Question: 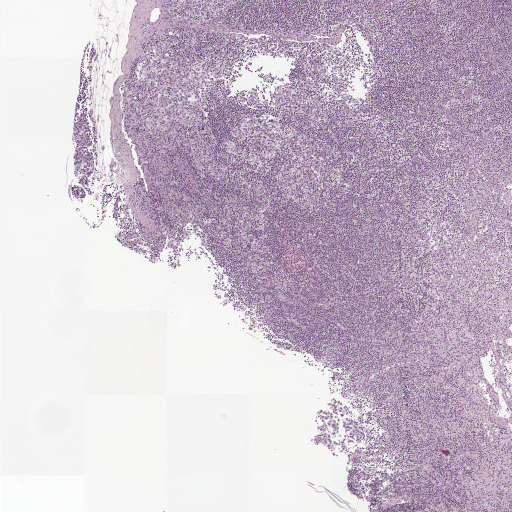
This is a crop of a whole-slide image: an H&E-stained breast-cancer sentinel lymph node section at roughly 2.5× magnification (the crop spans about 2.0 mm).
About how much of this crop is taken up by metastatic carcinoma?

Choices:
 (A) about 5% or less
 (B) about 50% or more
 (C) about 10% to 20%
 (D) none: no tumour is outlined
 (E) about 25% to 45%

Answer: (A) about 5% or less
Under 5% of the field is tumour.
Boundaries of two metastatic tumour regions, simplified and listed clockwise, largest first: region 1: (334, 400), (344, 404), (364, 433), (364, 439), (358, 448), (339, 457), (328, 455), (324, 452), (322, 446), (312, 444), (314, 433), (314, 416), (316, 411), (326, 406), (328, 402); region 2: (80, 114), (86, 116), (92, 139), (92, 144), (88, 147), (93, 163), (93, 168), (82, 186), (74, 170), (72, 158), (74, 146), (72, 124), (77, 122), (76, 116).